Question: 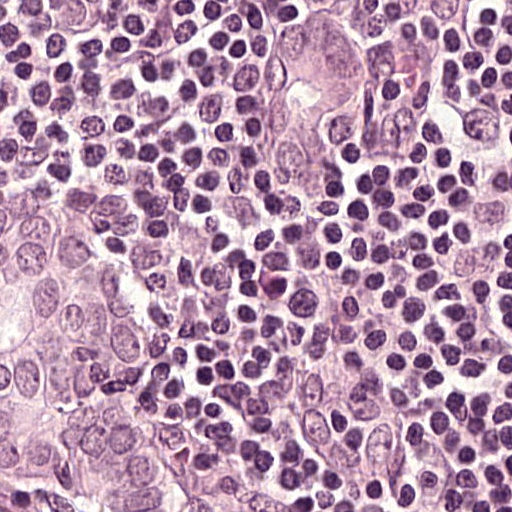
At roughly what magnification is this field shown?

Choices:
 (A) about 2.5×
 (B) about 10×
 (C) about 40×
 (D) about 5×
 (E) about 20×

Answer: (C) about 40×
Lymph node section stained with H&E, from a whole-slide image of a breast-cancer sentinel node. Magnification about 40×, about 0.12 mm across the frame.
Three metastatic tumour regions, each outlined as a closed clockwise path in crop pixels (x, y), largest first: region 1: (72, 165), (146, 221), (180, 276), (206, 354), (219, 506), (0, 511), (0, 170); region 2: (306, 2), (341, 6), (367, 54), (364, 111), (326, 164), (308, 179), (292, 179), (273, 169), (267, 156), (267, 123), (256, 94), (256, 68), (263, 48); region 3: (57, 0), (106, 0), (106, 14), (103, 29), (99, 31), (81, 31), (63, 25), (56, 18).
Tumour covers about 30% of the frame.